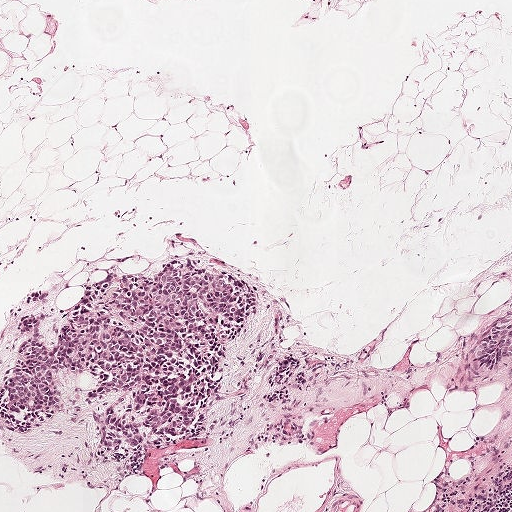
Lymph node section stained with H&E, from a whole-slide image of a breast-cancer sentinel node. Magnification about 5×, about 1 mm across the frame.
Question: Show where the tumour is in this image.
Answer: Boundaries of two metastatic tumour regions, simplified and listed clockwise, largest first: region 1: (185, 259), (245, 279), (254, 314), (224, 348), (202, 421), (108, 450), (94, 421), (121, 396), (84, 402), (96, 382), (59, 368), (59, 412), (28, 432), (0, 416), (23, 333), (15, 322), (35, 309), (20, 292), (46, 287), (40, 326), (56, 343), (79, 291), (112, 274); region 2: (511, 316), (511, 363), (506, 364), (498, 372), (492, 374), (479, 372), (473, 365), (472, 351), (474, 343), (496, 322).
About 10% of this field is tumour.